Image:
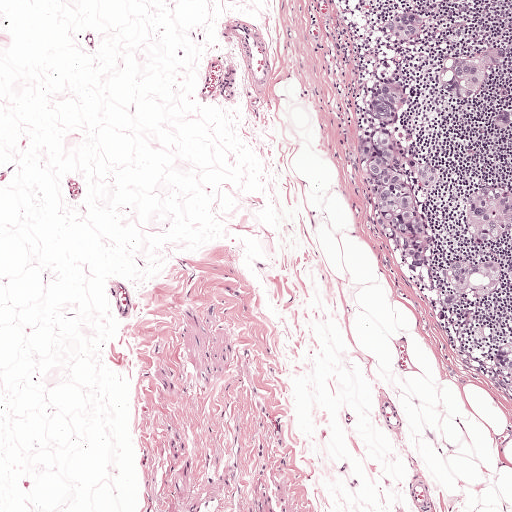
This is a crop of a whole-slide image: an H&E-stained breast-cancer sentinel lymph node section at roughly 5× magnification (the crop spans about 1 mm).
Question:
Trace the edge of each tumour region in this crop, as (x, y) pixel points.
Answer:
Boundaries of seven metastatic tumour regions, simplified and listed clockwise, largest first: region 1: (384, 79), (400, 79), (409, 84), (413, 97), (403, 120), (413, 131), (414, 150), (439, 172), (440, 179), (432, 189), (413, 186), (416, 204), (433, 238), (427, 268), (422, 270), (403, 265), (374, 225), (360, 162), (365, 137), (375, 130), (376, 123), (363, 123), (361, 116), (376, 82); region 2: (493, 257), (499, 257), (504, 261), (505, 274), (497, 294), (490, 300), (456, 307), (448, 325), (441, 325), (436, 321), (435, 314), (439, 300), (450, 292), (444, 280), (444, 270), (448, 263), (454, 259), (476, 261); region 3: (494, 44), (510, 46), (509, 58), (505, 64), (493, 67), (488, 72), (473, 95), (462, 100), (447, 98), (436, 79), (435, 71), (443, 56), (457, 53), (471, 54); region 4: (485, 185), (511, 193), (511, 223), (498, 240), (484, 241), (473, 238), (468, 228), (465, 209), (469, 196), (478, 188); region 5: (411, 7), (423, 10), (425, 16), (424, 29), (414, 39), (389, 39), (381, 34), (378, 27), (383, 20), (389, 14), (400, 9); region 6: (511, 337), (511, 390), (496, 379), (490, 374), (488, 367), (488, 351), (494, 345); region 7: (504, 106), (511, 109), (511, 130), (502, 132), (497, 130), (494, 125), (494, 117), (498, 111).
Tumour covers about 5% of the frame.